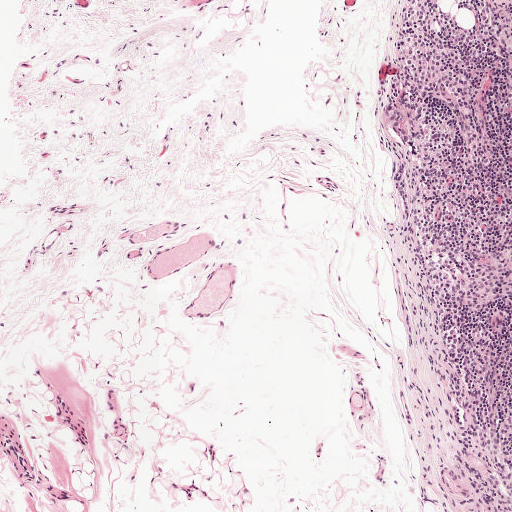
H&E-stained section of a sentinel lymph node (breast cancer), from a whole-slide image, viewed at about 5×: the field is about 1 mm across.
Tumour region outline (a closed clockwise path, crop pixels): (393, 100), (400, 101), (406, 109), (406, 124), (410, 139), (404, 142), (387, 128), (380, 116), (381, 108), (386, 102).
Under 5% of this field is tumour.